Image:
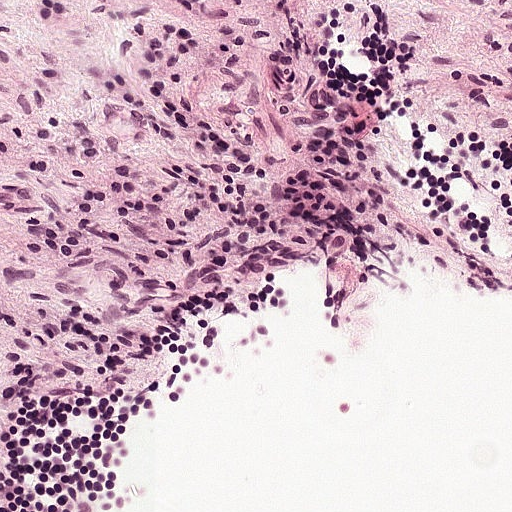
This is a crop of a whole-slide image: an H&E-stained breast-cancer sentinel lymph node section at roughly 20× magnification (the crop spans about 0.25 mm).
Question:
Does this lymph node field contain metastatic tumour?
Answer:
No, this field holds no outlined metastasis.